Question: 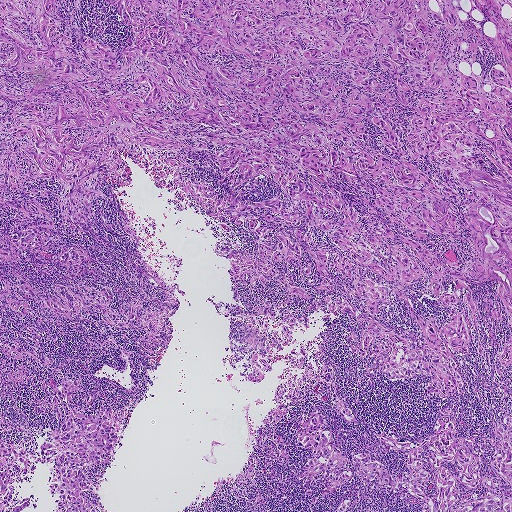
This is a crop of a whole-slide image: an H&E-stained breast-cancer sentinel lymph node section at roughly 2.5× magnification (the crop spans about 1.9 mm).
Roughly what share of this field is metastatic tumour?

Choices:
 (A) none: no tumour is outlined
 (B) about 25% to 45%
 (C) about 50% or more
 (D) about 10% to 20%
 (E) about 5% or less

Answer: (C) about 50% or more
About 65% of the field is tumour.
Eight metastatic tumour regions, each outlined as a closed clockwise path in crop pixels (x, y), largest first: region 1: (0, 0), (428, 0), (458, 26), (430, 12), (418, 95), (510, 78), (511, 368), (471, 282), (481, 356), (463, 293), (448, 398), (372, 378), (320, 309), (256, 316), (292, 338), (240, 377), (223, 316), (284, 290), (232, 288), (216, 253), (252, 233), (120, 152), (114, 232), (91, 221), (117, 250), (58, 233), (114, 311), (137, 272), (158, 304), (155, 288), (134, 258), (171, 284), (168, 346), (80, 315), (126, 362), (15, 287), (59, 343), (2, 310); region 2: (447, 405), (455, 433), (470, 436), (476, 446), (482, 474), (501, 480), (504, 496), (509, 497), (511, 511), (418, 511), (420, 499), (406, 490), (395, 492), (363, 481), (357, 472), (343, 487), (310, 503), (333, 473), (300, 480), (298, 472), (313, 450), (300, 448), (294, 433), (307, 415), (317, 412), (338, 448), (351, 460), (354, 452), (365, 452), (388, 473), (409, 472), (406, 454), (391, 448), (372, 431), (397, 440), (424, 438), (433, 433), (439, 410); region 3: (76, 379), (84, 389), (71, 392), (77, 412), (109, 411), (117, 429), (110, 461), (84, 470), (92, 486), (80, 494), (84, 505), (94, 499), (95, 510), (54, 511), (60, 494), (50, 494), (54, 463), (26, 454), (28, 474), (21, 473), (6, 484), (8, 503), (15, 506), (27, 498), (36, 508), (31, 503), (20, 511), (0, 508), (0, 439), (41, 457), (40, 446), (59, 434), (66, 415), (61, 404), (52, 401), (53, 387), (62, 381); region 4: (0, 321), (5, 325), (7, 335), (16, 338), (22, 347), (40, 358), (41, 356), (46, 356), (52, 365), (46, 369), (28, 357), (21, 362), (28, 369), (29, 380), (21, 387), (11, 384), (13, 399), (0, 397), (0, 360), (6, 358), (0, 348), (0, 342), (3, 338), (0, 336); region 5: (511, 413), (511, 483), (490, 466), (495, 435), (494, 427), (497, 422), (502, 424), (501, 419), (504, 415); region 6: (340, 397), (344, 406), (352, 409), (360, 423), (350, 424), (342, 420), (335, 411), (336, 399); region 7: (0, 412), (4, 417), (11, 422), (12, 426), (11, 430), (4, 435), (1, 435), (2, 431), (0, 431); region 8: (348, 499), (351, 501), (350, 505), (345, 511), (336, 511), (337, 508), (341, 502), (344, 500).